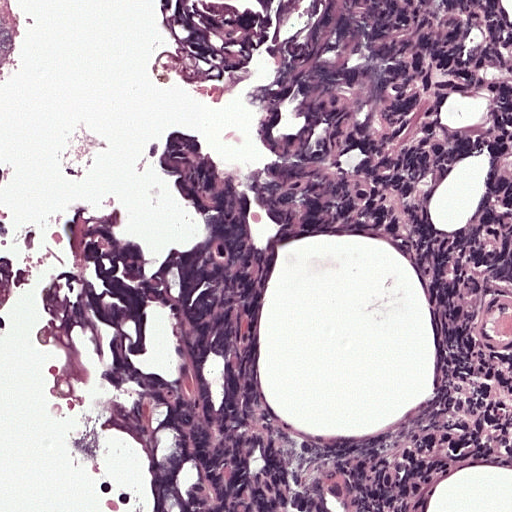
Lymph node section stained with H&E, from a whole-slide image of a breast-cancer sentinel node. Magnification about 20×, about 0.25 mm across the frame.